Question: 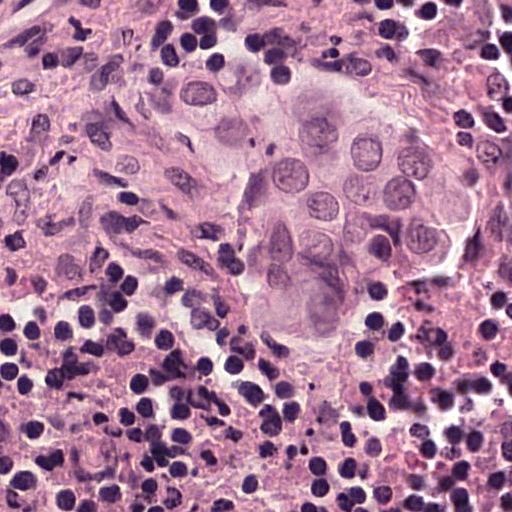
About what magnification does this crop show?

Choices:
 (A) about 5×
 (B) about 20×
 (C) about 10×
 (D) about 2.5×
 (E) about 40×

Answer: (E) about 40×
H&E-stained section of a sentinel lymph node (breast cancer), from a whole-slide image, viewed at about 40×: the field is about 0.12 mm across.
The outlined metastatic tumour's edge, as a closed clockwise path of 14 points: (246, 31), (330, 54), (359, 81), (490, 146), (480, 267), (451, 291), (401, 294), (304, 372), (264, 367), (225, 299), (212, 196), (130, 149), (128, 70), (178, 33).
About 30% of this field is tumour.